Question: 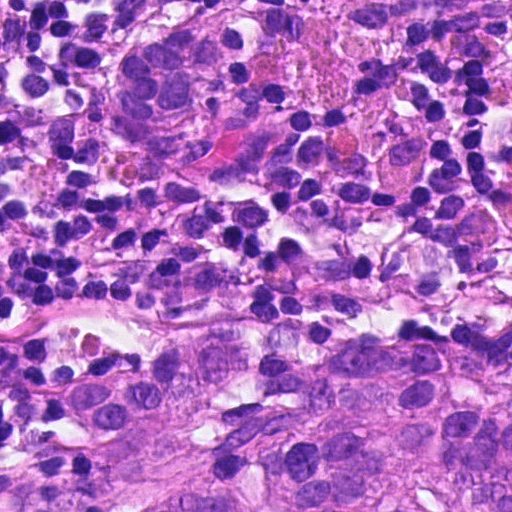
Which magnification is this H&E lymph node field most likely shown at?

Choices:
 (A) about 10×
 (B) about 20×
 (C) about 5×
 (D) about 40×
 (E) about 2.5×

Answer: (D) about 40×
H&E-stained section of a sentinel lymph node (breast cancer), from a whole-slide image, viewed at about 40×: the field is about 0.12 mm across.
Two metastatic tumour regions, each outlined as a closed clockwise path in crop pixels (x, y), largest first: region 1: (197, 313), (367, 333), (492, 320), (511, 351), (511, 511), (0, 511), (0, 456), (87, 424), (0, 408), (0, 340), (143, 344); region 2: (211, 20), (236, 49), (209, 116), (143, 139), (96, 88), (138, 30).
About 40% of this field is tumour.